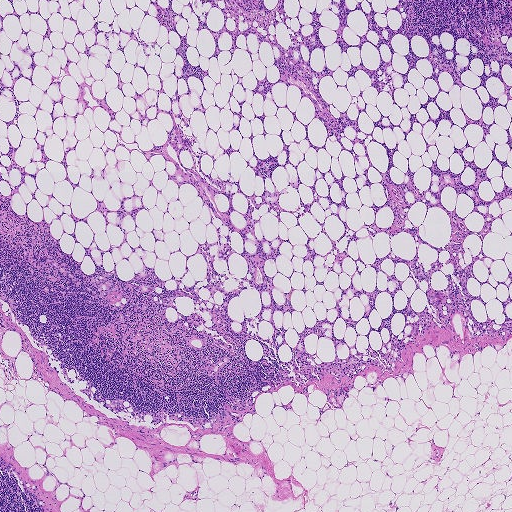
A 1.9-mm field of an H&E-stained sentinel lymph node from a breast-cancer patient (whole-slide image), shown at about 2.5×.